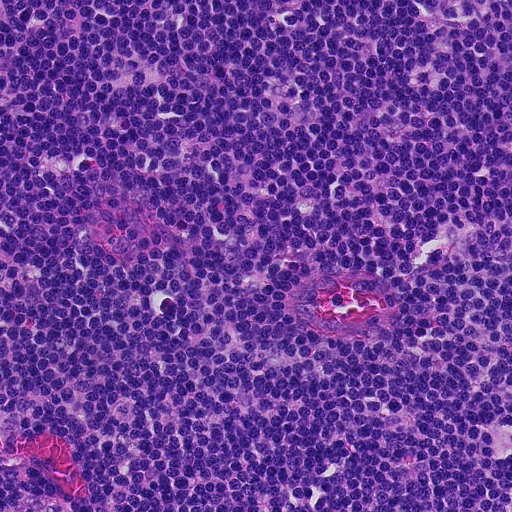
This is a crop of a whole-slide image: an H&E-stained breast-cancer sentinel lymph node section at roughly 20× magnification (the crop spans about 0.23 mm).